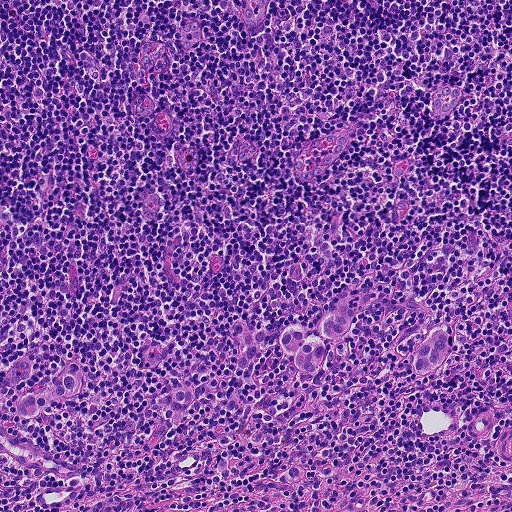
H&E-stained section of a sentinel lymph node (breast cancer), from a whole-slide image, viewed at about 10×: the field is about 0.46 mm across.
Boundaries of three metastatic tumour regions, simplified and listed clockwise, largest first: region 1: (348, 304), (359, 314), (356, 328), (328, 346), (329, 362), (322, 377), (307, 381), (294, 372), (293, 357), (283, 348), (282, 333), (296, 326), (311, 328), (332, 308); region 2: (69, 364), (84, 367), (89, 382), (83, 396), (68, 402), (52, 404), (38, 411), (30, 423), (16, 413), (18, 398), (33, 394), (43, 382), (57, 375); region 3: (446, 324), (450, 334), (450, 350), (431, 375), (416, 374), (414, 359), (417, 345), (425, 338), (430, 326).
Under 5% of the image area is annotated as tumour.